This is a crop of a whole-slide image: an H&E-stained breast-cancer sentinel lymph node section at roughly 2.5× magnification (the crop spans about 2.0 mm).
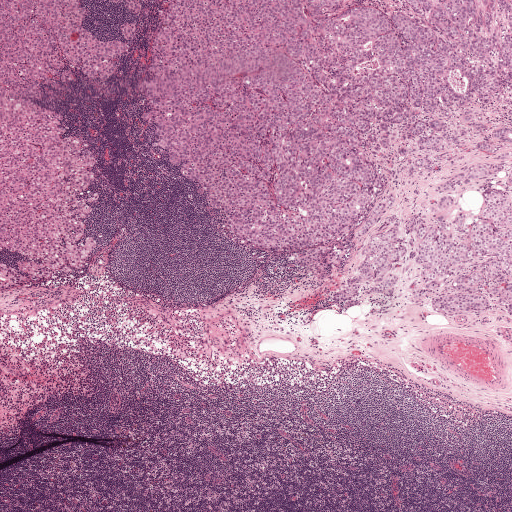
Boundaries of three metastatic tumour regions, simplified and listed clockwise, largest first: region 1: (511, 0), (511, 316), (444, 315), (420, 303), (411, 287), (419, 261), (402, 266), (388, 297), (346, 312), (328, 294), (361, 263), (366, 236), (342, 263), (310, 268), (291, 266), (296, 252), (268, 255), (226, 238), (142, 124), (140, 79), (168, 3); region 2: (0, 0), (90, 0), (92, 15), (85, 26), (129, 46), (125, 73), (92, 82), (82, 74), (70, 96), (45, 86), (43, 103), (62, 112), (101, 160), (102, 195), (89, 230), (98, 249), (85, 270), (0, 290), (0, 263), (15, 263), (16, 255), (0, 252); region 3: (97, 0), (149, 0), (144, 5), (138, 17), (137, 31), (133, 39), (126, 40), (120, 34), (119, 26), (131, 17), (129, 10).
About 45% of this field is tumour.